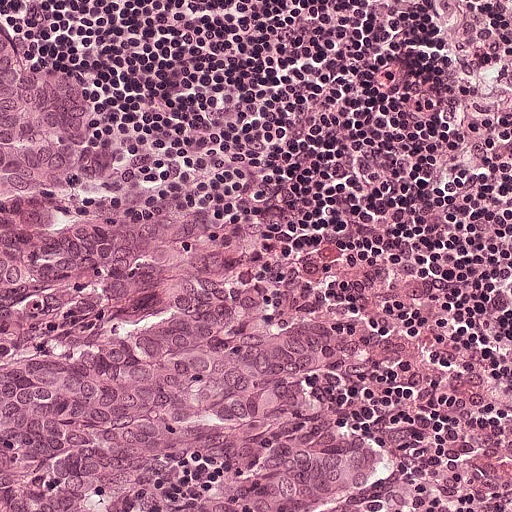
Lymph node section stained with H&E, from a whole-slide image of a breast-cancer sentinel node. Magnification about 20×, about 0.25 mm across the frame.
Metastatic tumour outline, simplified to 7 points and listed clockwise in crop pixels (x, y): (0, 0), (77, 0), (134, 47), (280, 242), (388, 332), (484, 511), (0, 511).
Tumour covers about 60% of the frame.